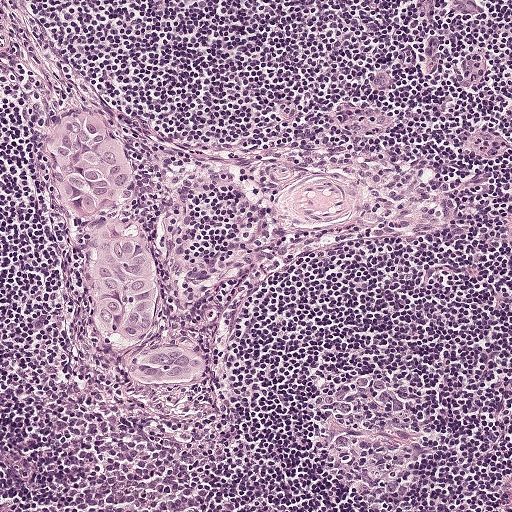
This is a crop of a whole-slide image: an H&E-stained breast-cancer sentinel lymph node section at roughly 10× magnification (the crop spans about 0.5 mm).
This field holds annotated metastatic tumour.
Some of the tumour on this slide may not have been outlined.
Metastatic tumour outline, simplified to 21 points and listed clockwise in crop pixels (x, y): (76, 108), (88, 110), (124, 145), (135, 183), (124, 205), (124, 226), (144, 235), (162, 281), (155, 334), (140, 346), (172, 342), (206, 357), (203, 369), (187, 378), (152, 382), (134, 376), (96, 331), (90, 272), (66, 187), (52, 161), (52, 132).
About 5% of the image area is annotated as tumour.